H&E-stained section of a sentinel lymph node (breast cancer), from a whole-slide image, viewed at about 20×: the field is about 0.23 mm across.
Image:
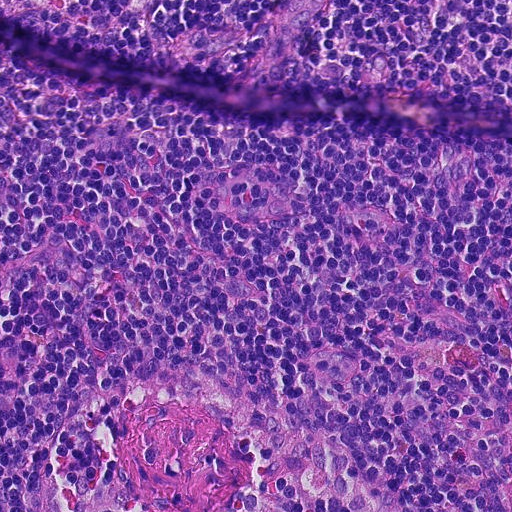
Question:
Is any metastatic breast cancer visible in this crop?
Answer:
No, this field holds no outlined metastasis.